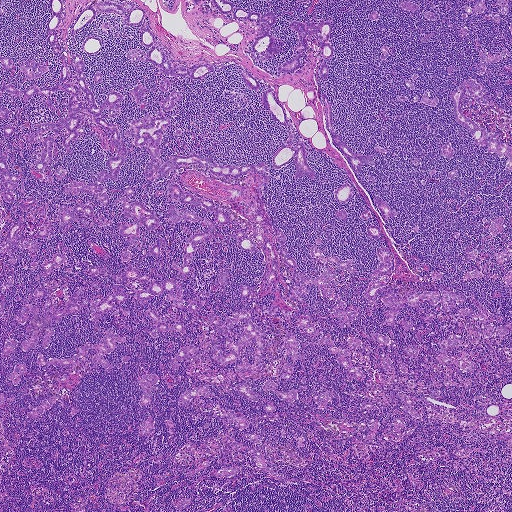
Lymph node section stained with H&E, from a whole-slide image of a breast-cancer sentinel node. Magnification about 2.5×, about 1.9 mm across the frame.
Boundaries of eight metastatic tumour regions, simplified and listed clockwise, largest first: region 1: (158, 111), (171, 123), (158, 142), (163, 161), (195, 153), (220, 165), (267, 163), (270, 177), (258, 186), (259, 194), (273, 234), (276, 227), (282, 230), (297, 265), (285, 265), (274, 238), (279, 273), (272, 285), (265, 285), (264, 254), (238, 203), (251, 201), (242, 192), (257, 184), (258, 175), (226, 177), (197, 164), (147, 179), (143, 170), (150, 155), (145, 144), (135, 146), (136, 139), (124, 133), (131, 120), (147, 113), (156, 118); region 2: (386, 247), (391, 252), (393, 269), (392, 273), (382, 276), (381, 280), (386, 284), (381, 294), (382, 295), (390, 290), (394, 291), (397, 297), (404, 297), (425, 291), (439, 292), (440, 289), (460, 296), (465, 300), (446, 310), (442, 309), (440, 302), (434, 305), (424, 301), (416, 308), (407, 304), (399, 310), (395, 327), (385, 324), (383, 313), (393, 309), (383, 304), (380, 295), (374, 304), (368, 304), (364, 294), (371, 282), (372, 271), (379, 264), (377, 251), (379, 248); region 3: (241, 308), (265, 332), (262, 369), (242, 372), (234, 369), (242, 362), (254, 362), (253, 340), (240, 348), (240, 357), (233, 362), (222, 365), (214, 360), (213, 345), (218, 345), (223, 356), (232, 347), (225, 347), (225, 336), (209, 323), (208, 314), (213, 312), (218, 320), (224, 321); region 4: (175, 183), (182, 192), (209, 200), (216, 208), (228, 214), (230, 221), (224, 224), (214, 222), (211, 236), (195, 245), (195, 253), (189, 264), (194, 269), (193, 273), (184, 280), (177, 277), (178, 271), (172, 267), (173, 264), (182, 265), (188, 238), (207, 228), (198, 221), (184, 219), (171, 221), (168, 207), (171, 204), (179, 212), (185, 209), (213, 222), (215, 213), (183, 203), (173, 197), (168, 192), (168, 185); region 5: (82, 286), (77, 304), (81, 305), (79, 310), (47, 327), (55, 331), (47, 348), (43, 345), (42, 327), (36, 344), (29, 350), (21, 348), (21, 343), (32, 335), (32, 330), (29, 334), (25, 332), (32, 314), (27, 313), (27, 322), (23, 324), (15, 319), (16, 310), (29, 304), (39, 312), (46, 297), (33, 296), (35, 288), (44, 288), (50, 304), (56, 301), (56, 308), (65, 304); region 6: (466, 78), (470, 78), (478, 81), (482, 92), (490, 101), (485, 105), (481, 104), (464, 94), (460, 104), (463, 112), (475, 124), (485, 130), (497, 134), (501, 141), (508, 146), (511, 146), (511, 172), (508, 173), (505, 170), (507, 157), (504, 155), (501, 159), (496, 153), (490, 153), (487, 145), (477, 145), (471, 133), (454, 119), (454, 103), (449, 96), (450, 92); region 7: (145, 23), (155, 41), (159, 42), (171, 57), (172, 69), (182, 66), (191, 70), (196, 66), (205, 63), (212, 66), (213, 71), (200, 79), (193, 79), (188, 75), (182, 77), (163, 74), (149, 61), (127, 58), (127, 53), (136, 49), (147, 54), (151, 46), (147, 47), (142, 43), (140, 37), (142, 31), (138, 30); region 8: (320, 19), (323, 19), (330, 23), (332, 29), (325, 42), (330, 45), (333, 51), (332, 57), (325, 62), (329, 67), (326, 79), (323, 79), (320, 75), (322, 60), (320, 48), (315, 44), (316, 38), (312, 33), (309, 33), (305, 38), (308, 46), (300, 55), (302, 65), (300, 68), (290, 72), (277, 71), (278, 66), (292, 59), (296, 54), (292, 49), (298, 42), (299, 36), (295, 30), (290, 28), (290, 22), (296, 21), (304, 23), (309, 21), (315, 24), (319, 22).
Region 3 encloses a non-tumour hole of about 10% of its area.
One more annotated tumour region covers under 5% of the frame and lies mostly in its top left.
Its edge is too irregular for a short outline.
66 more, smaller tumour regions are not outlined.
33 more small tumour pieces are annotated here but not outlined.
The annotated tumour makes up about 20% of the crop.